H&E-stained section of a sentinel lymph node (breast cancer), from a whole-slide image, viewed at about 40×: the field is about 0.12 mm across.
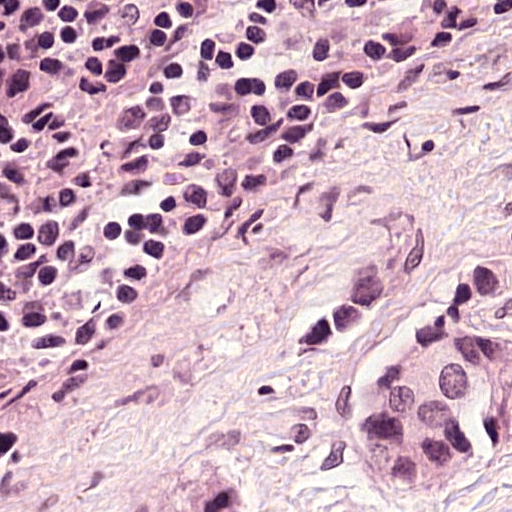
Boundaries of two metastatic tumour regions, simplified and listed clockwise, largest first: region 1: (423, 326), (455, 347), (467, 347), (482, 365), (480, 420), (489, 428), (489, 459), (463, 488), (447, 493), (425, 493), (376, 469), (359, 430), (357, 398), (370, 371), (408, 347); region 2: (231, 471), (231, 475), (257, 482), (257, 488), (261, 490), (263, 508), (266, 511), (121, 511), (139, 498), (206, 482), (206, 480), (212, 480), (215, 475).
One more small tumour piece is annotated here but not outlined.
The annotated tumour makes up about 10% of the crop.